A 0.46-mm field of an H&E-stained sentinel lymph node from a breast-cancer patient (whole-slide image), shown at about 10×.
Question: 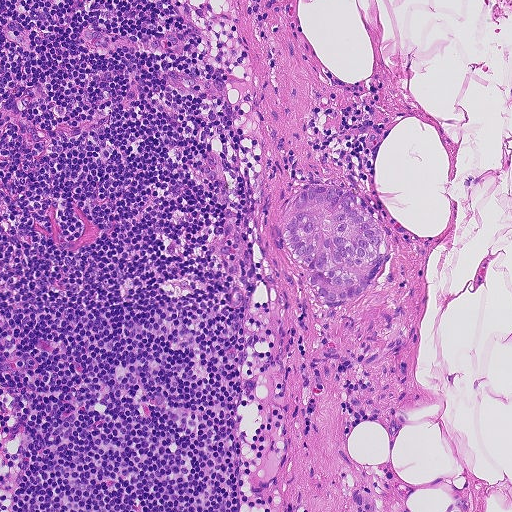
Estimate the proportion of this field that is metastatic tumour.

Choices:
 (A) about 10% to 20%
 (B) about 5% or less
 (C) about 25% to 45%
 (D) about 50% or more
 (E) none: no tumour is outlined

Answer: (B) about 5% or less
About 5% of the field is tumour.
One metastatic tumour region; its boundary, reduced to 11 corners and listed clockwise: (309, 186), (335, 187), (358, 196), (386, 242), (386, 268), (373, 290), (351, 305), (326, 304), (287, 251), (282, 236), (297, 194).